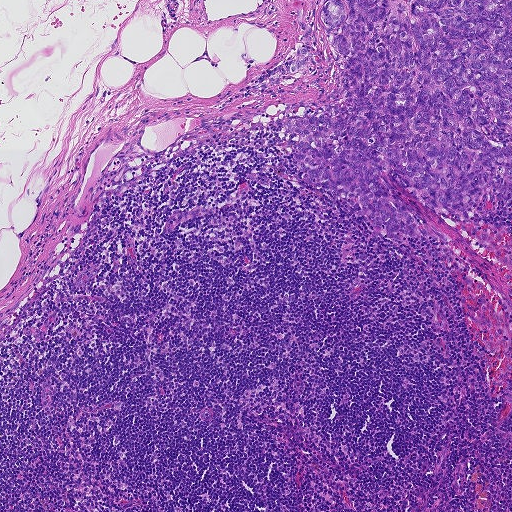
H&E-stained section of a sentinel lymph node (breast cancer), from a whole-slide image, viewed at about 5×: the field is about 0.93 mm across.
Metastatic tumour outline, simplified to 23 points and listed clockwise in crop pixels (x, y): (327, 0), (511, 0), (511, 192), (486, 202), (485, 213), (456, 218), (379, 175), (442, 242), (383, 237), (368, 216), (355, 216), (361, 202), (352, 206), (305, 182), (292, 149), (281, 144), (290, 107), (305, 104), (296, 111), (302, 113), (340, 93), (338, 33), (320, 17).
Tumour covers about 15% of the frame.